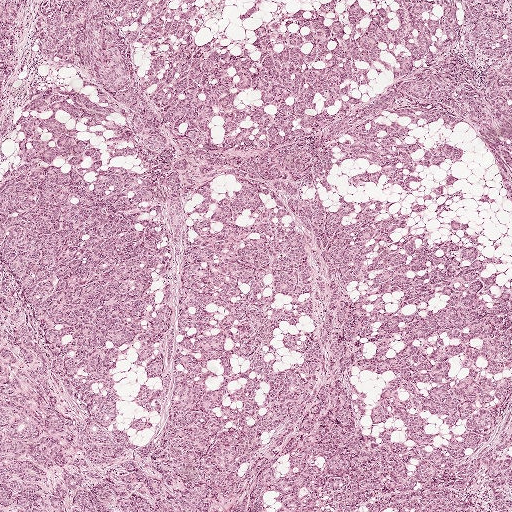
A 2.0-mm field of an H&E-stained sentinel lymph node from a breast-cancer patient (whole-slide image), shown at about 2.5×.
Question: Which parts of this field are metastatic tumour?
Answer: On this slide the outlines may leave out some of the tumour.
Metastatic tumour covers the whole field.
The annotated tumour makes up over 95% of the crop.